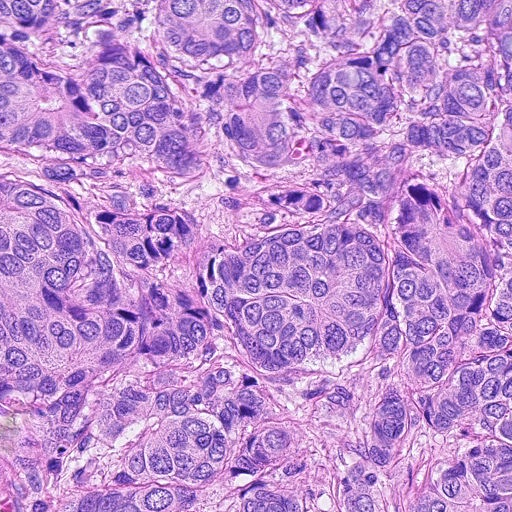
Lymph node section stained with H&E, from a whole-slide image of a breast-cancer sentinel node. Magnification about 20×, about 0.23 mm across the frame.
Metastatic tumour covers the whole field.
The annotated tumour makes up over 95% of the crop.